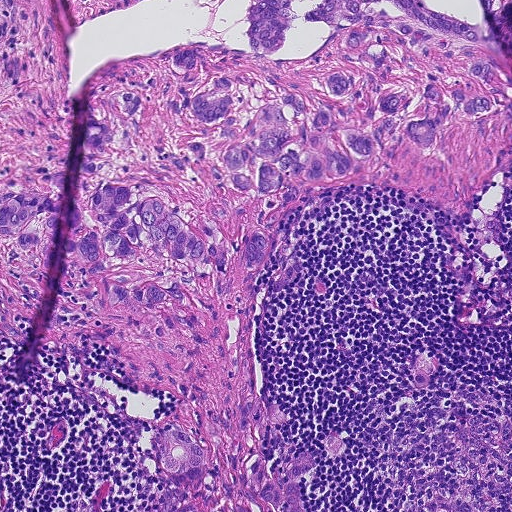
This is a crop of a whole-slide image: an H&E-stained breast-cancer sentinel lymph node section at roughly 10× magnification (the crop spans about 0.46 mm).
This field holds annotated metastatic tumour.
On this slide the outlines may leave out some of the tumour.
Boundaries of two metastatic tumour regions, simplified and listed clockwise, largest first: region 1: (0, 0), (511, 0), (511, 161), (467, 218), (394, 186), (347, 187), (291, 203), (274, 234), (252, 332), (270, 470), (320, 453), (328, 432), (348, 442), (302, 476), (309, 511), (154, 511), (171, 488), (152, 438), (182, 401), (127, 377), (105, 347), (74, 363), (47, 341), (9, 337); region 2: (428, 354), (436, 365), (435, 379), (424, 388), (412, 381), (415, 360).
About 60% of the image area is annotated as tumour.